Question: 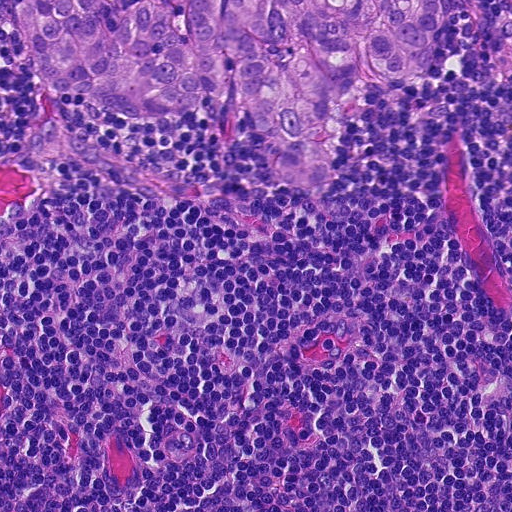
A 0.23-mm field of an H&E-stained sentinel lymph node from a breast-cancer patient (whole-slide image), shown at about 20×.
Estimate the proportion of this field that is metastatic tumour.

Choices:
 (A) about 25% to 45%
 (B) none: no tumour is outlined
 (C) about 10% to 20%
 (D) about 50% or more
 (E) about 5% or less

Answer: (C) about 10% to 20%
About 20% of the field is tumour.
Tumour region outline (a closed clockwise path, crop pixels): (0, 0), (469, 0), (466, 34), (443, 64), (409, 88), (366, 91), (338, 122), (338, 165), (318, 201), (298, 200), (270, 170), (230, 96), (215, 122), (196, 110), (168, 124), (126, 122), (48, 92), (6, 23), (0, 34).